A 1.0-mm field of an H&E-stained sentinel lymph node from a breast-cancer patient (whole-slide image), shown at about 5×.
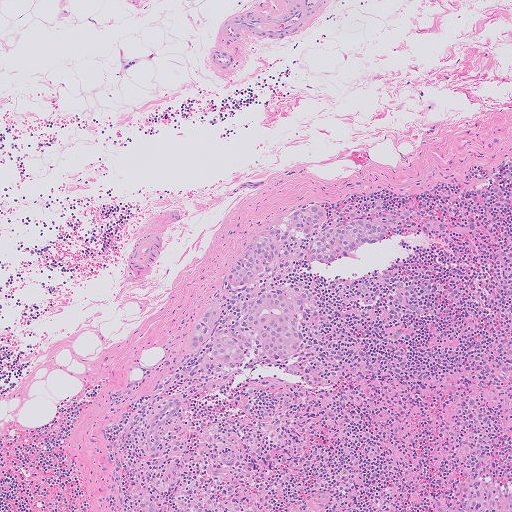
Boundaries of two metastatic tumour regions, simplified and listed clockwise, largest first: region 1: (288, 283), (310, 292), (316, 307), (306, 328), (308, 334), (303, 348), (285, 360), (200, 377), (196, 372), (200, 358), (179, 350), (181, 336), (196, 316), (211, 306), (218, 306), (223, 311), (220, 327), (228, 325), (252, 298); region 2: (318, 203), (327, 212), (326, 219), (331, 224), (338, 224), (348, 213), (355, 212), (361, 217), (391, 220), (393, 234), (388, 240), (360, 248), (325, 264), (309, 263), (304, 258), (309, 236), (288, 258), (249, 284), (228, 285), (227, 270), (246, 246), (267, 224), (303, 204).
The annotated tumour makes up about 5% of the crop.